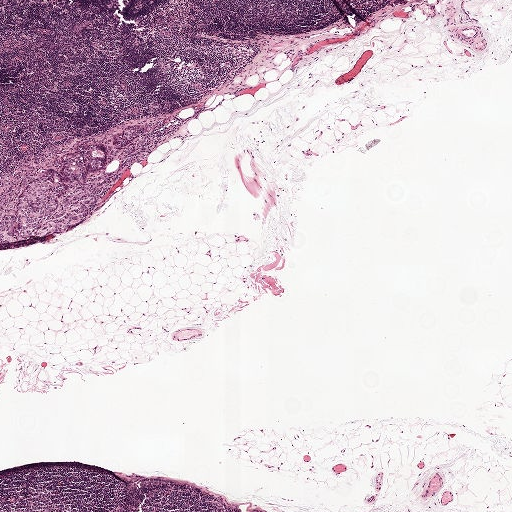
Lymph node section stained with H&E, from a whole-slide image of a breast-cancer sentinel node. Magnification about 2.5×, about 2.0 mm across the frame.
Tumour region outline (a closed clockwise path, crop pixels): (128, 126), (143, 127), (146, 137), (133, 152), (133, 160), (124, 163), (117, 157), (105, 167), (110, 174), (120, 168), (122, 170), (85, 216), (60, 231), (0, 241), (0, 175), (9, 176), (49, 148), (68, 150), (85, 138), (96, 140), (107, 155), (115, 148), (114, 136).
Tumour covers about 5% of the frame.